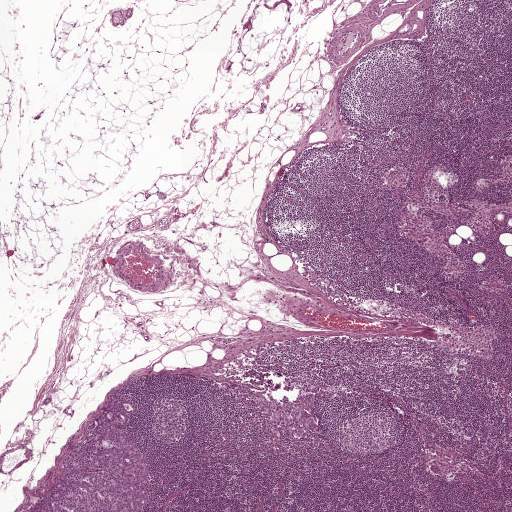
This is a crop of a whole-slide image: an H&E-stained breast-cancer sentinel lymph node section at roughly 2.5× magnification (the crop spans about 2.0 mm).
Boundaries of two metastatic tumour regions, simplified and listed clockwise, largest first: region 1: (109, 394), (136, 395), (141, 404), (127, 422), (133, 442), (143, 451), (151, 473), (144, 511), (23, 511), (38, 503), (57, 482), (62, 473), (62, 460), (80, 448), (88, 423); region 2: (223, 380), (256, 390), (266, 390), (277, 384), (315, 383), (319, 388), (315, 411), (318, 436), (300, 438), (279, 426), (274, 429), (256, 420), (253, 411), (243, 406), (237, 399), (222, 394), (220, 384).
About 5% of the image area is annotated as tumour.